Lymph node section stained with H&E, from a whole-slide image of a breast-cancer sentinel node. Magnification about 20×, about 0.25 mm across the frame.
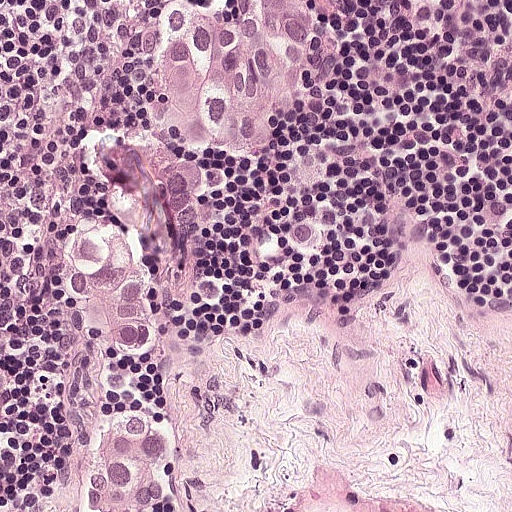
The outlined metastatic tumour's edge, as a closed clockwise path of 22 points: (170, 0), (302, 0), (306, 88), (282, 146), (252, 169), (209, 182), (217, 246), (202, 277), (170, 300), (138, 355), (104, 372), (109, 404), (162, 433), (159, 511), (78, 511), (82, 419), (64, 348), (62, 264), (80, 222), (111, 204), (96, 155), (145, 128).
Tumour covers about 20% of the frame.